A 0.46-mm field of an H&E-stained sentinel lymph node from a breast-cancer patient (whole-slide image), shown at about 10×.
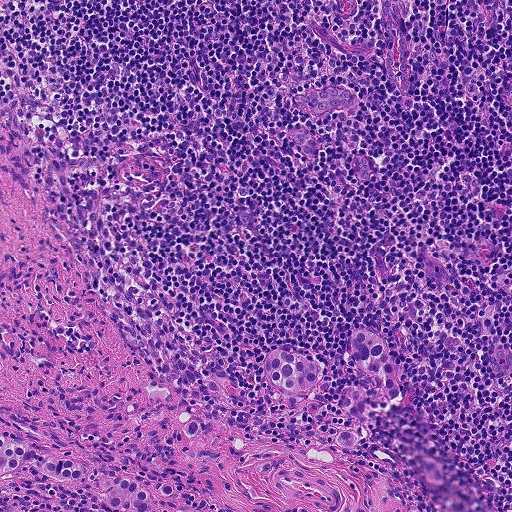
Boundaries of three metastatic tumour regions, simplified and listed clockwise, largest first: region 1: (364, 328), (376, 332), (394, 356), (402, 384), (402, 397), (390, 404), (376, 403), (363, 408), (369, 436), (360, 446), (347, 450), (335, 444), (338, 431), (352, 430), (340, 407), (342, 394), (351, 383), (378, 388), (376, 384), (354, 368), (349, 355), (350, 333); region 2: (0, 433), (36, 454), (63, 458), (99, 476), (113, 479), (126, 476), (140, 482), (150, 492), (164, 482), (173, 485), (173, 496), (164, 498), (158, 493), (152, 495), (155, 506), (153, 511), (125, 511), (110, 508), (94, 484), (80, 482), (66, 485), (39, 475), (28, 467), (0, 476); region 3: (280, 348), (307, 355), (319, 362), (324, 374), (319, 386), (307, 393), (293, 393), (280, 388), (270, 380), (261, 365), (266, 352).
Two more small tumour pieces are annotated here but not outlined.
Tumour covers about 5% of the frame.